H&E-stained section of a sentinel lymph node (breast cancer), from a whole-slide image, viewed at about 5×: the field is about 0.93 mm across.
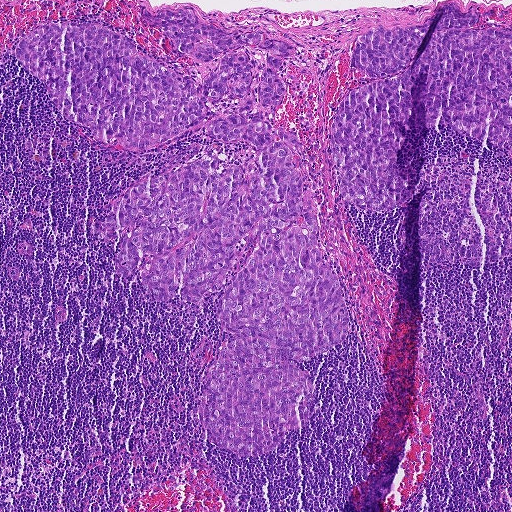
Two metastatic tumour regions, each outlined as a closed clockwise path in crop pixels (x, y), largest first: region 1: (143, 6), (190, 6), (220, 30), (259, 27), (295, 50), (280, 71), (286, 96), (267, 115), (306, 152), (349, 330), (294, 364), (316, 409), (270, 456), (220, 448), (197, 417), (203, 377), (237, 336), (217, 321), (227, 283), (192, 304), (154, 301), (140, 265), (116, 275), (122, 238), (91, 234), (127, 182), (206, 152), (255, 152), (198, 127), (150, 150), (110, 145), (12, 58), (50, 22), (104, 26), (197, 84), (220, 57), (185, 56), (141, 19); region 2: (445, 1), (477, 14), (476, 26), (511, 29), (511, 156), (454, 130), (401, 131), (400, 171), (415, 193), (409, 205), (369, 213), (344, 202), (327, 149), (341, 98), (390, 76), (365, 75), (349, 58), (368, 27), (416, 24).
Tumour covers about 35% of the frame.